This is a crop of a whole-slide image: an H&E-stained breast-cancer sentinel lymph node section at roughly 10× magnification (the crop spans about 0.5 mm).
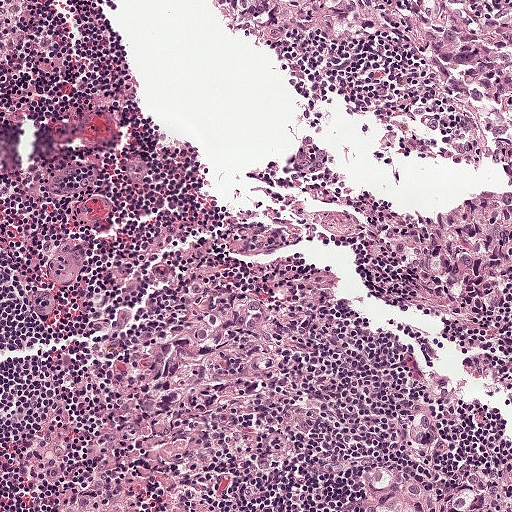
Outlines of four tumour regions, largest first (closed clockwise paths, crop pixels): region 1: (173, 278), (246, 296), (268, 384), (297, 401), (286, 450), (255, 467), (195, 466), (184, 489), (209, 511), (152, 511), (157, 486), (141, 472), (124, 481), (116, 511), (47, 511), (58, 484), (16, 450), (35, 416), (50, 410), (64, 441), (82, 432), (132, 376), (141, 333), (162, 318); region 2: (242, 3), (511, 3), (511, 135), (340, 76), (308, 52), (275, 39); region 3: (476, 198), (511, 200), (511, 281), (499, 299), (474, 309), (438, 309), (422, 279), (384, 241), (387, 232), (398, 225), (454, 215); region 4: (425, 411), (432, 412), (443, 442), (442, 465), (450, 483), (454, 486), (485, 486), (511, 482), (511, 511), (384, 511), (374, 490), (376, 467), (390, 466), (414, 484), (433, 486), (431, 470), (416, 438), (415, 428), (418, 418).
About 25% of this field is tumour.